Question: 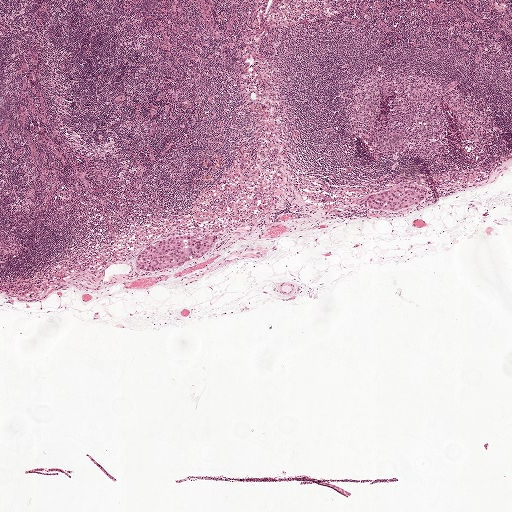
Lymph node section stained with H&E, from a whole-slide image of a breast-cancer sentinel node. Magnification about 2.5×, about 2.0 mm across the frame.
About how much of this crop is taken up by metastatic carcinoma?

Choices:
 (A) none: no tumour is outlined
 (B) about 5% or less
 (C) about 50% or more
 (D) about 10% to 20%
 (E) about 25% to 45%

Answer: (B) about 5% or less
Under 5% of the field is tumour.
Two metastatic tumour regions, each outlined as a closed clockwise path in crop pixels (x, y), largest first: region 1: (211, 231), (217, 232), (216, 240), (209, 254), (195, 263), (153, 270), (143, 269), (135, 264), (134, 256), (137, 249), (164, 236), (178, 232), (200, 235); region 2: (397, 184), (412, 186), (425, 190), (427, 198), (418, 207), (397, 215), (376, 213), (360, 203), (359, 199), (362, 194).